Image:
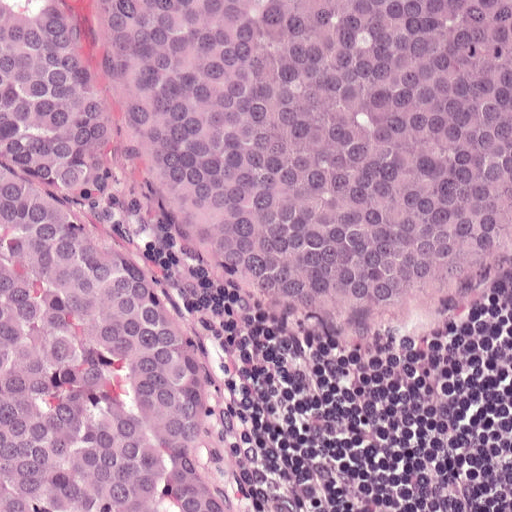
This is a crop of a whole-slide image: an H&E-stained breast-cancer sentinel lymph node section at roughly 20× magnification (the crop spans about 0.25 mm).
Question:
Which parts of this field are metastatic tumour? Answer with the outline of each region, in pixels.
Answer:
Metastatic tumour outline, simplified to 10 points and listed clockwise in crop pixels (x, y): (0, 0), (511, 0), (511, 272), (487, 300), (400, 365), (347, 361), (244, 318), (200, 279), (309, 511), (0, 511).
About 85% of the image area is annotated as tumour.